Question: 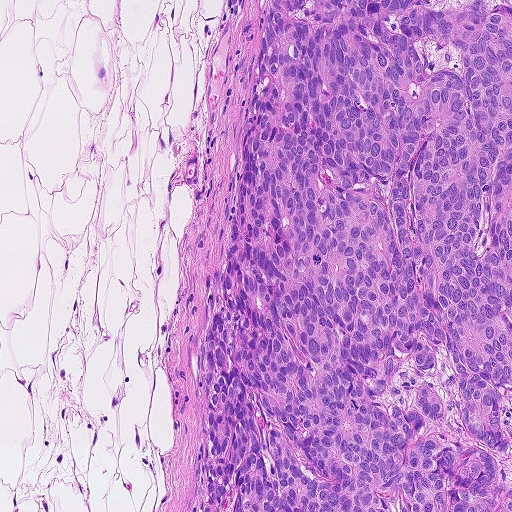
A 0.46-mm field of an H&E-stained sentinel lymph node from a breast-cancer patient (whole-slide image), shown at about 10×.
What fraction of the image area is metastatic tumour?

Choices:
 (A) none: no tumour is outlined
 (B) about 50% or more
 (C) about 10% to 20%
 (D) about 5% or less
 (E) about 25% to 45%

Answer: (B) about 50% or more
About 55% of the field is tumour.
Metastatic tumour outline, simplified to 7 points and listed clockwise in crop pixels (x, y): (511, 0), (511, 511), (198, 511), (205, 416), (194, 354), (242, 165), (263, 6).